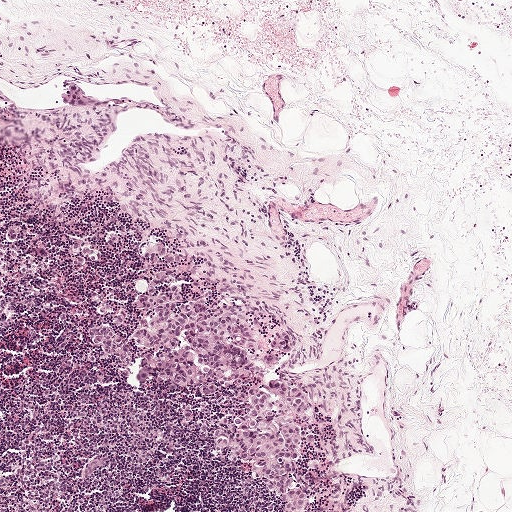
H&E-stained section of a sentinel lymph node (breast cancer), from a whole-slide image, viewed at about 5×: the field is about 1 mm across.
Five metastatic tumour regions, each outlined as a closed clockwise path in crop pixels (x, y), largest first: region 1: (165, 243), (186, 257), (184, 297), (199, 299), (209, 291), (207, 301), (213, 307), (236, 302), (256, 343), (278, 330), (289, 330), (295, 348), (285, 353), (257, 348), (249, 360), (276, 356), (280, 365), (256, 363), (269, 373), (252, 375), (240, 387), (221, 386), (210, 396), (189, 385), (168, 391), (173, 376), (143, 364), (141, 355), (154, 353), (134, 343), (133, 335), (148, 330), (151, 310), (138, 299), (147, 296), (152, 276), (166, 266), (147, 262), (141, 246); region 2: (283, 379), (297, 387), (311, 410), (315, 435), (312, 440), (306, 436), (306, 425), (294, 414), (292, 417), (301, 430), (302, 456), (291, 474), (306, 496), (304, 511), (282, 511), (281, 496), (266, 491), (249, 474), (254, 462), (235, 463), (228, 457), (228, 450), (215, 445), (213, 433), (220, 420), (230, 419), (230, 428), (235, 421), (230, 412), (239, 409), (247, 414), (252, 402), (248, 393), (254, 387), (261, 389), (278, 410), (275, 394), (265, 384); region 3: (99, 326), (108, 326), (122, 336), (125, 343), (130, 345), (130, 354), (126, 360), (120, 362), (112, 356), (105, 356), (102, 353), (102, 349), (92, 345), (86, 332); region 4: (73, 243), (87, 243), (97, 248), (100, 258), (96, 263), (86, 258), (85, 270), (78, 271), (73, 265), (73, 260), (76, 258), (71, 252); region 5: (184, 402), (190, 404), (192, 407), (192, 417), (191, 420), (188, 421), (184, 419), (182, 409), (182, 404).
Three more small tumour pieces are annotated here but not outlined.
About 10% of the image area is annotated as tumour.